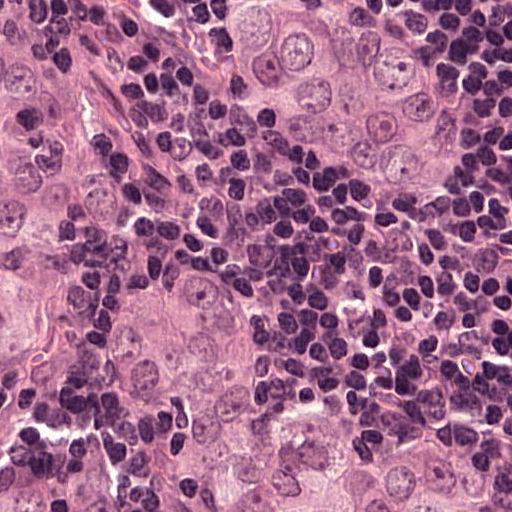
This is a crop of a whole-slide image: an H&E-stained breast-cancer sentinel lymph node section at roughly 40× magnification (the crop spans about 0.12 mm).
Boundaries of two metastatic tumour regions, simplified and listed clockwise, largest first: region 1: (0, 49), (64, 99), (120, 180), (158, 205), (254, 309), (448, 449), (478, 509), (0, 511); region 2: (232, 0), (286, 0), (340, 12), (406, 48), (419, 76), (444, 91), (457, 144), (449, 185), (410, 210), (349, 211), (294, 182), (265, 148), (203, 101), (206, 67).
About 55% of this field is tumour.